Question: 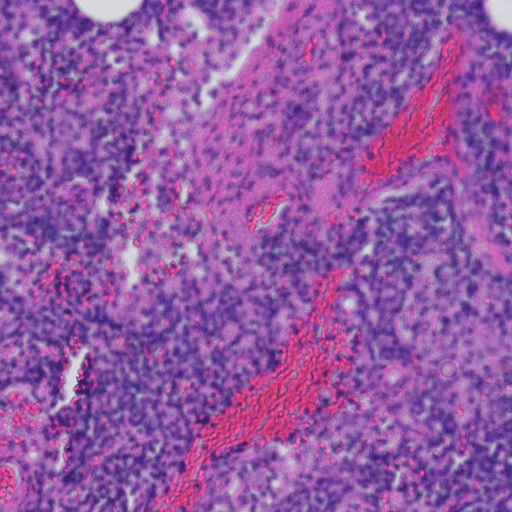
Which magnification is this H&E lymph node field most likely shown at?

Choices:
 (A) about 10×
 (B) about 2.5×
 (C) about 40×
 (D) about 20×
 (E) about 5×

Answer: (A) about 10×
A 0.46-mm field of an H&E-stained sentinel lymph node from a breast-cancer patient (whole-slide image), shown at about 10×.